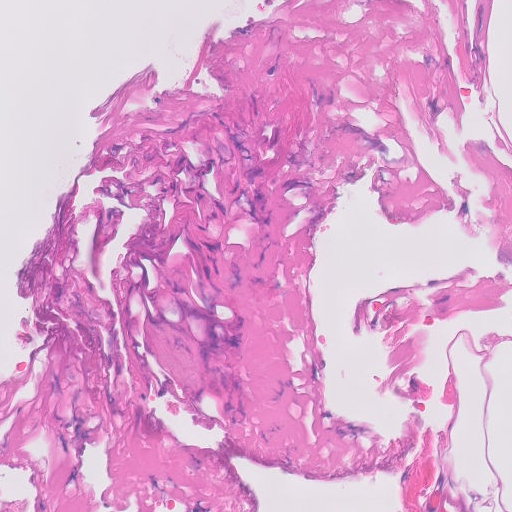
Lymph node section stained with H&E, from a whole-slide image of a breast-cancer sentinel node. Magnification about 20×, about 0.26 mm across the frame.